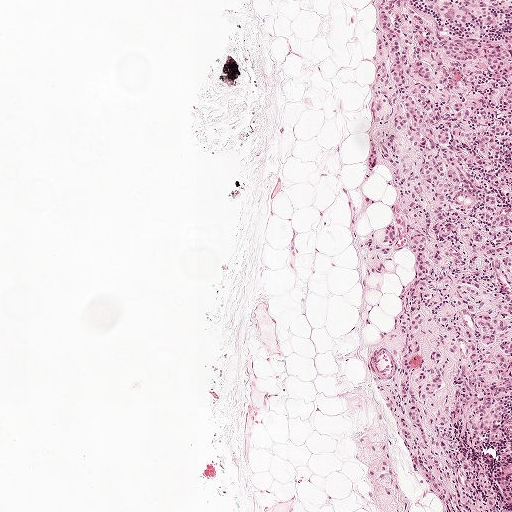
Lymph node section stained with H&E, from a whole-slide image of a breast-cancer sentinel node. Magnification about 5×, about 1 mm across the frame.
Metastatic tumour outline, simplified to 15 points and listed clockwise in crop pixels (x, y): (396, 1), (457, 36), (511, 45), (511, 405), (503, 420), (511, 437), (511, 511), (458, 511), (402, 432), (398, 373), (419, 258), (394, 218), (401, 175), (370, 132), (385, 23).
About 20% of this field is tumour.